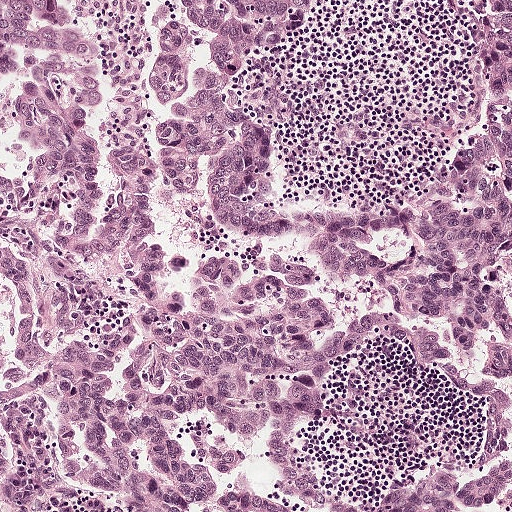
H&E-stained section of a sentinel lymph node (breast cancer), from a whole-slide image, viewed at about 10×: the field is about 0.5 mm across.
This field holds annotated metastatic tumour.
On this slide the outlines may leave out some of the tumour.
Tumour region outline (a closed clockwise path, crop pixels): (143, 128), (166, 234), (346, 277), (458, 352), (485, 338), (511, 349), (511, 511), (383, 511), (462, 477), (482, 408), (395, 348), (348, 354), (322, 418), (301, 438), (334, 481), (330, 511), (302, 510), (276, 467), (222, 427), (140, 409), (128, 370), (154, 310), (111, 165), (119, 141).
About 20% of the image area is annotated as tumour.